Image:
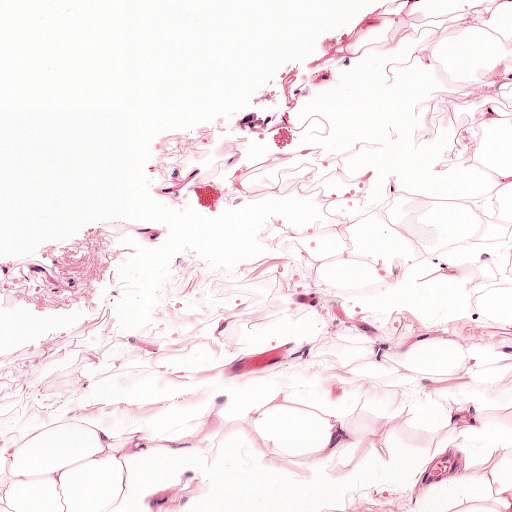
This is a crop of a whole-slide image: an H&E-stained breast-cancer sentinel lymph node section at roughly 10× magnification (the crop spans about 0.5 mm).
Question:
Which parts of this field are metastatic tumour? Answer with the outline of each region, in pixels.
Answer:
Tumour region outline (a closed clockwise path, crop pixels): (252, 112), (258, 112), (260, 118), (271, 116), (271, 123), (265, 128), (255, 126), (254, 131), (246, 128), (240, 131), (236, 122), (244, 115).
The annotated tumour makes up under 5% of the crop.